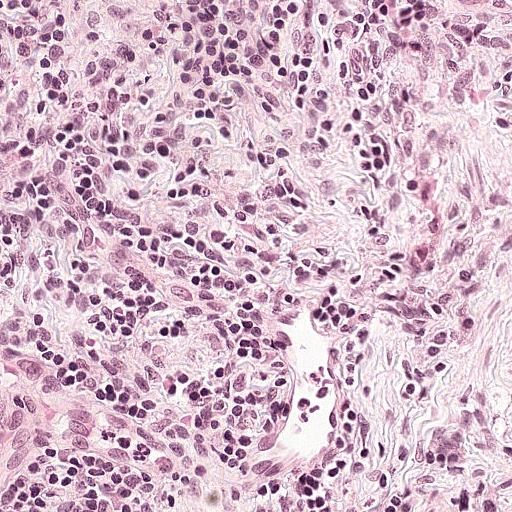
This is a crop of a whole-slide image: an H&E-stained breast-cancer sentinel lymph node section at roughly 20× magnification (the crop spans about 0.25 mm).
Question: Does this lymph node field contain metastatic tumour?
Answer: No: no metastatic tumour is outlined anywhere in this field.